A 0.25-mm field of an H&E-stained sentinel lymph node from a breast-cancer patient (whole-slide image), shown at about 20×.
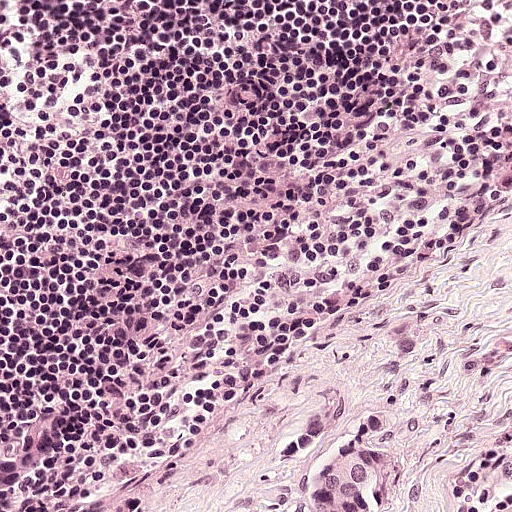
One metastatic tumour region; its boundary, reduced to 13 corners and listed clockwise: (343, 446), (353, 454), (365, 456), (370, 460), (374, 470), (372, 493), (376, 497), (376, 511), (316, 511), (311, 498), (310, 482), (316, 468), (336, 456).
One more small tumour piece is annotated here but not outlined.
The annotated tumour makes up under 5% of the crop.